A 1-mm field of an H&E-stained sentinel lymph node from a breast-cancer patient (whole-slide image), shown at about 5×.
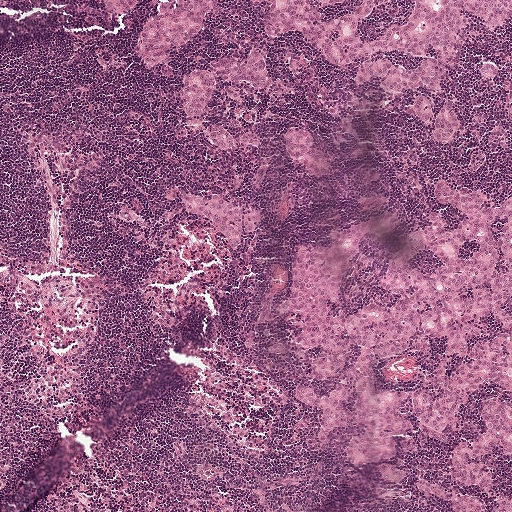
The eight largest tumour regions' boundaries, simplified and listed clockwise, largest first: region 1: (432, 184), (511, 194), (511, 458), (462, 462), (492, 466), (491, 493), (445, 460), (493, 386), (445, 431), (410, 410), (444, 340), (373, 371), (403, 396), (405, 482), (340, 454), (352, 393), (314, 441), (288, 388), (334, 390), (358, 345), (305, 374), (323, 354), (279, 308), (296, 244), (394, 214), (336, 296), (344, 313), (390, 305), (376, 283), (405, 235), (434, 210), (462, 226); region 2: (251, 0), (338, 0), (318, 10), (324, 22), (346, 16), (363, 0), (388, 0), (370, 6), (358, 20), (358, 36), (367, 44), (376, 43), (387, 28), (404, 23), (412, 0), (511, 0), (511, 28), (502, 33), (465, 14), (467, 31), (441, 94), (424, 87), (392, 93), (376, 77), (353, 84), (353, 75), (362, 64), (377, 61), (412, 69), (436, 51), (431, 48), (419, 56), (390, 52), (342, 67), (328, 65), (296, 35), (266, 34), (262, 19), (266, 5); region 3: (158, 0), (220, 0), (220, 10), (218, 14), (207, 17), (204, 24), (193, 37), (175, 47), (168, 59), (171, 66), (167, 79), (158, 77), (155, 71), (147, 70), (140, 64), (132, 47), (132, 42), (142, 19), (155, 9); region 4: (249, 50), (258, 52), (267, 82), (239, 99), (231, 100), (224, 92), (222, 81), (213, 79), (212, 100), (208, 112), (193, 118), (186, 116), (183, 110), (183, 102), (178, 96), (179, 86), (185, 72), (203, 68), (215, 58), (239, 60), (244, 57); region 5: (182, 191), (195, 193), (206, 199), (212, 194), (215, 195), (240, 212), (257, 210), (258, 217), (256, 227), (250, 232), (239, 233), (238, 246), (233, 249), (229, 249), (209, 220), (189, 214), (181, 206), (178, 195); region 6: (297, 128), (306, 134), (311, 140), (310, 148), (319, 150), (330, 160), (331, 174), (323, 178), (320, 178), (288, 159), (283, 144), (284, 132), (287, 129); region 7: (426, 96), (433, 103), (434, 118), (444, 106), (453, 109), (455, 122), (451, 135), (446, 141), (438, 141), (433, 137), (433, 125), (413, 118), (412, 103), (414, 99); region 8: (418, 478), (426, 480), (427, 482), (446, 492), (456, 496), (463, 497), (473, 495), (484, 502), (485, 504), (485, 511), (454, 511), (447, 504), (432, 499), (416, 490), (414, 487), (415, 480).
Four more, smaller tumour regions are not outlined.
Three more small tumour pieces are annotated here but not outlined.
About 25% of the image area is annotated as tumour.